Question: 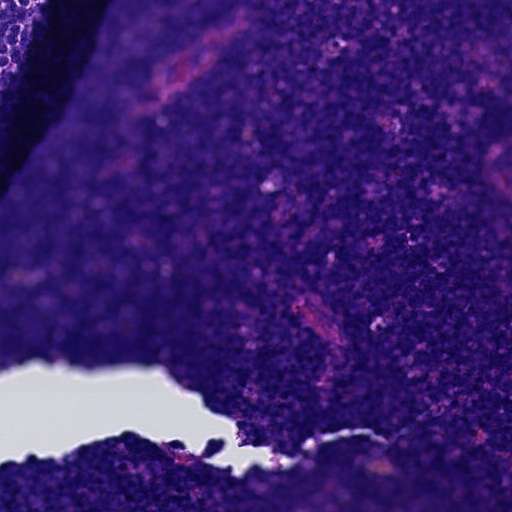
About what magnification does this crop show?

Choices:
 (A) about 20×
 (B) about 10×
 (C) about 40×
 (D) about 2.5×
 (E) about 5×

Answer: (A) about 20×
A 0.23-mm field of an H&E-stained sentinel lymph node from a breast-cancer patient (whole-slide image), shown at about 20×.